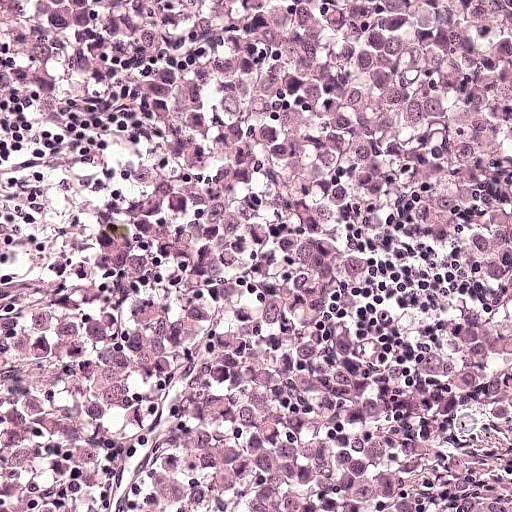
A 0.25-mm field of an H&E-stained sentinel lymph node from a breast-cancer patient (whole-slide image), shown at about 20×.
Metastatic tumour is annotated in this field.
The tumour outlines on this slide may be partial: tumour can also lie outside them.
Boundaries of two metastatic tumour regions, simplified and listed clockwise, largest first: region 1: (511, 0), (511, 511), (115, 511), (115, 446), (136, 354), (136, 164), (113, 75), (110, 4); region 2: (0, 0), (40, 0), (36, 23), (0, 98).
The annotated tumour makes up about 75% of the crop.